This is a crop of a whole-slide image: an H&E-stained breast-cancer sentinel lymph node section at roughly 5× magnification (the crop spans about 0.93 mm).
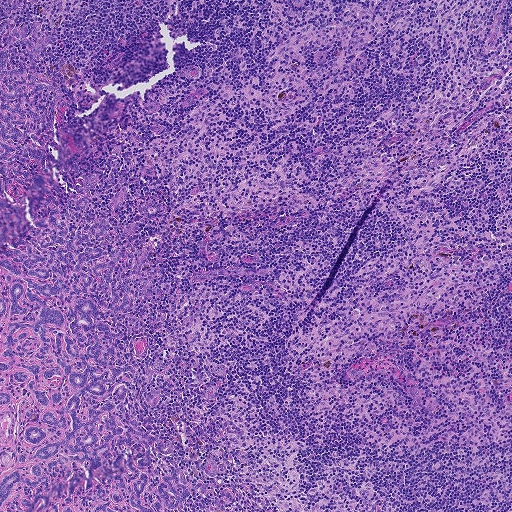
Two metastatic tumour regions, each outlined as a closed clockwise path in crop pixels (x, y), largest first: region 1: (5, 18), (55, 36), (33, 65), (11, 46), (8, 67), (67, 104), (26, 185), (31, 195), (33, 217), (84, 182), (70, 160), (100, 181), (92, 217), (112, 214), (121, 187), (167, 210), (118, 212), (154, 272), (126, 314), (143, 335), (122, 356), (139, 375), (169, 362), (154, 406), (142, 385), (130, 401), (145, 430), (175, 440), (157, 473), (225, 466), (184, 506), (0, 511), (0, 245), (34, 226), (28, 196), (0, 193); region 2: (7, 0), (26, 0), (22, 5), (12, 10), (2, 11), (3, 6).
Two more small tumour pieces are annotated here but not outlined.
About 20% of this field is tumour.